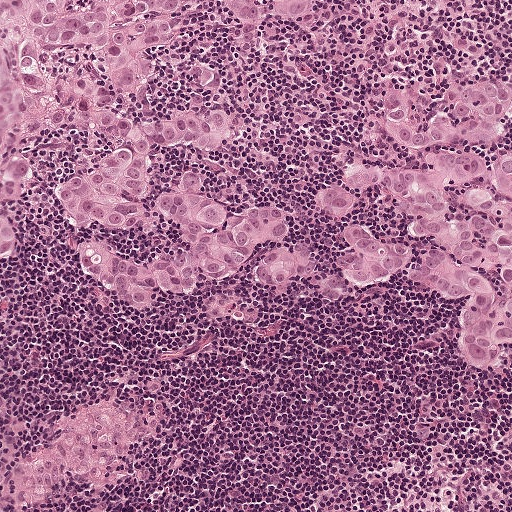
A 0.5-mm field of an H&E-stained sentinel lymph node from a breast-cancer patient (whole-slide image), shown at about 10×.
Metastatic tumour is annotated in this field.
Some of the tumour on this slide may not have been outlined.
Outlines of four tumour regions, largest first (closed clockwise paths, crop pixels): region 1: (0, 0), (188, 0), (186, 40), (229, 80), (244, 136), (165, 157), (159, 186), (198, 166), (232, 202), (290, 206), (289, 239), (193, 298), (124, 306), (83, 248), (168, 264), (187, 240), (65, 208), (65, 178), (109, 150), (70, 126), (38, 146), (14, 212), (26, 257), (3, 262); region 2: (511, 80), (511, 123), (479, 147), (490, 163), (511, 159), (511, 342), (481, 373), (461, 344), (469, 310), (405, 275), (328, 306), (355, 225), (438, 247), (391, 192), (344, 216), (321, 192), (356, 163), (425, 167), (388, 124), (388, 91), (410, 92), (425, 126), (471, 87); region 3: (210, 0), (310, 0), (318, 24), (312, 30), (291, 26), (261, 38), (236, 25), (225, 9); region 4: (310, 242), (315, 252), (315, 276), (287, 282), (282, 284), (272, 282), (260, 274), (263, 255), (282, 244), (292, 248).
The annotated tumour makes up about 35% of the crop.